Lymph node section stained with H&E, from a whole-slide image of a breast-cancer sentinel node. Magnification about 2.5×, about 2.0 mm across the frame.
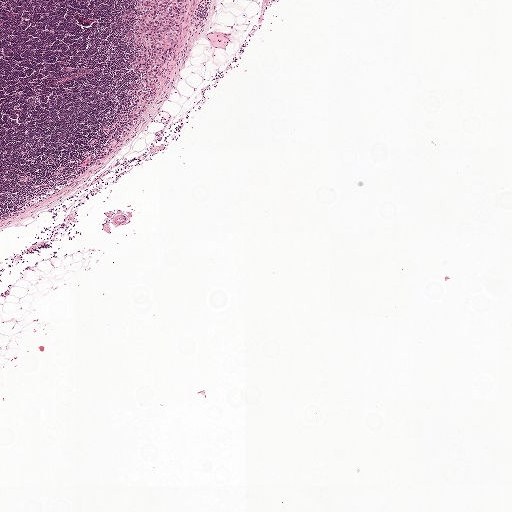
One metastatic tumour region; its boundary, reduced to 15 corners and listed clockwise: (135, 0), (187, 0), (185, 20), (172, 52), (161, 70), (155, 93), (144, 116), (129, 134), (122, 136), (120, 135), (144, 79), (132, 67), (135, 48), (125, 38), (133, 28).
Tumour covers under 5% of the frame.